Question: 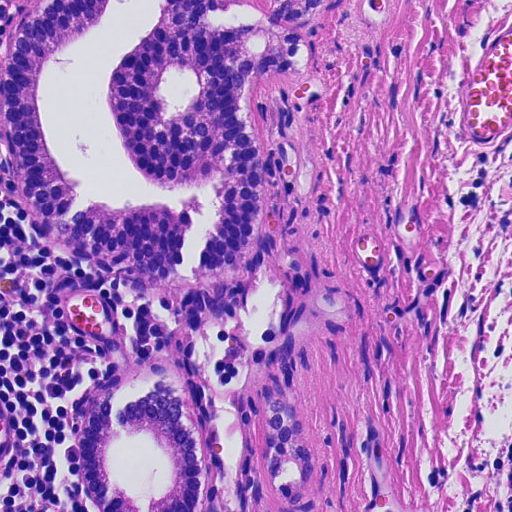
Lymph node section stained with H&E, from a whole-slide image of a breast-cancer sentinel node. Magnification about 20×, about 0.23 mm across the frame.
What fraction of the image area is metastatic tumour?

Choices:
 (A) about 5% or less
 (B) about 25% to 45%
 (C) about 50% or more
 (D) none: no tumour is outlined
 (E) about 10% to 20%

Answer: (B) about 25% to 45%
About 40% of the field is tumour.
Outlines of three tumour regions, largest first (closed clockwise paths, crop pixels): region 1: (342, 0), (306, 28), (316, 52), (308, 68), (248, 84), (267, 172), (259, 228), (279, 242), (270, 273), (284, 294), (280, 366), (247, 365), (248, 382), (230, 392), (205, 384), (188, 363), (193, 338), (144, 292), (80, 265), (34, 218), (4, 152), (2, 85), (24, 21), (50, 1); region 2: (164, 352), (208, 450), (208, 511), (95, 511), (76, 469), (76, 432), (86, 395), (108, 370); region 3: (269, 380), (297, 404), (306, 440), (312, 478), (302, 511), (274, 490), (258, 456), (260, 416).